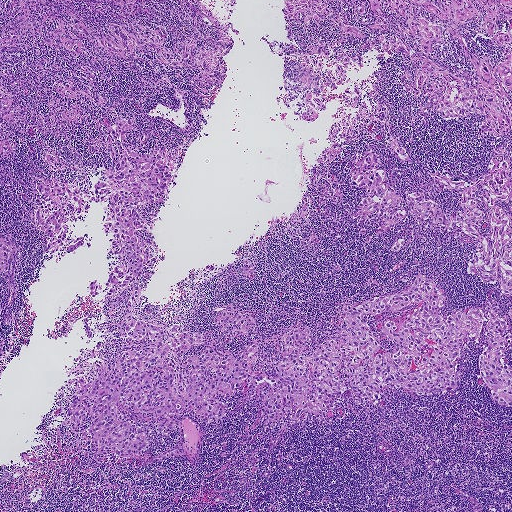
H&E-stained section of a sentinel lymph node (breast cancer), from a whole-slide image, viewed at about 2.5×: the field is about 1.9 mm across.
Question: Is any metastatic breast cancer visible in this crop?
Answer: Yes.
Eight metastatic tumour regions, each outlined as a closed clockwise path in crop pixels (x, y), largest first: region 1: (511, 0), (511, 132), (477, 133), (486, 115), (426, 117), (399, 52), (374, 48), (346, 69), (332, 55), (310, 55), (322, 80), (340, 64), (346, 76), (322, 90), (315, 120), (294, 116), (302, 92), (282, 103), (277, 55), (339, 34), (328, 20), (286, 27), (285, 1); region 2: (0, 0), (150, 0), (134, 21), (165, 28), (168, 50), (190, 32), (191, 11), (197, 45), (212, 43), (195, 0), (234, 40), (208, 96), (190, 85), (200, 71), (167, 66), (156, 49), (134, 54), (188, 90), (180, 101), (151, 67), (69, 26), (115, 77), (98, 70), (92, 83), (37, 33), (61, 74), (107, 104), (75, 101), (83, 119), (65, 123), (67, 138), (39, 122), (60, 97), (57, 77), (24, 47), (3, 52); region 3: (501, 144), (509, 172), (511, 297), (500, 293), (499, 267), (497, 282), (492, 284), (467, 273), (466, 262), (476, 243), (460, 229), (449, 231), (417, 220), (411, 212), (397, 226), (364, 242), (387, 212), (354, 219), (351, 215), (367, 189), (354, 187), (348, 172), (366, 152), (376, 154), (392, 188), (405, 198), (408, 191), (419, 191), (447, 214), (463, 212), (463, 197), (426, 170), (451, 179), (478, 177), (487, 172), (493, 149); region 4: (227, 305), (240, 314), (251, 314), (257, 322), (256, 327), (247, 332), (219, 329), (214, 321), (216, 316), (220, 313), (212, 312), (212, 309); region 5: (1, 236), (8, 238), (16, 246), (16, 250), (13, 276), (13, 284), (10, 299), (7, 293), (6, 270), (4, 273), (0, 274); region 6: (0, 83), (3, 90), (8, 92), (23, 108), (23, 114), (21, 121), (14, 124), (10, 123), (8, 120), (0, 119); region 7: (44, 146), (52, 149), (58, 156), (65, 161), (66, 165), (61, 171), (55, 174), (56, 170), (51, 170), (43, 159), (46, 152); region 8: (394, 136), (398, 145), (406, 148), (414, 162), (404, 163), (396, 159), (389, 150), (390, 138).
One more annotated tumour region covers about 15% of the frame and lies mostly in its bottom half.
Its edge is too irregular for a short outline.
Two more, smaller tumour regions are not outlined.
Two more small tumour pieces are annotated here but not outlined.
Tumour covers about 35% of the frame.